Question: 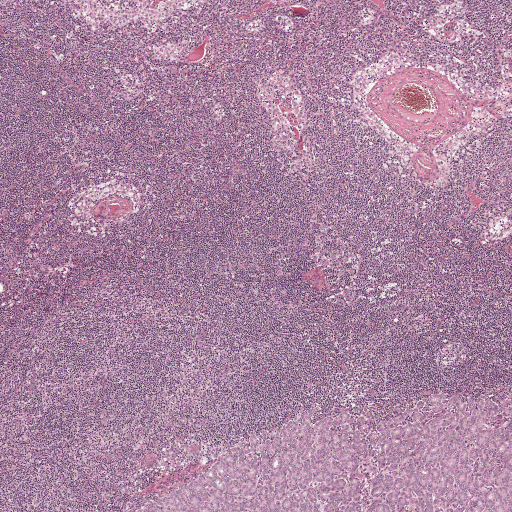
A 2.0-mm field of an H&E-stained sentinel lymph node from a breast-cancer patient (whole-slide image), shown at about 2.5×.
Roughly what share of this field is metastatic tumour?

Choices:
 (A) about 10% to 20%
 (B) about 25% to 45%
 (C) about 5% or less
 (D) none: no tumour is outlined
 (E) about 50% or more

Answer: (A) about 10% to 20%
About 10% of the field is tumour.
Metastatic tumour outline, simplified to 10 points and listed clockwise in crop pixels (x, y): (448, 392), (511, 399), (511, 511), (135, 511), (249, 435), (316, 404), (313, 424), (342, 411), (378, 419), (393, 406).